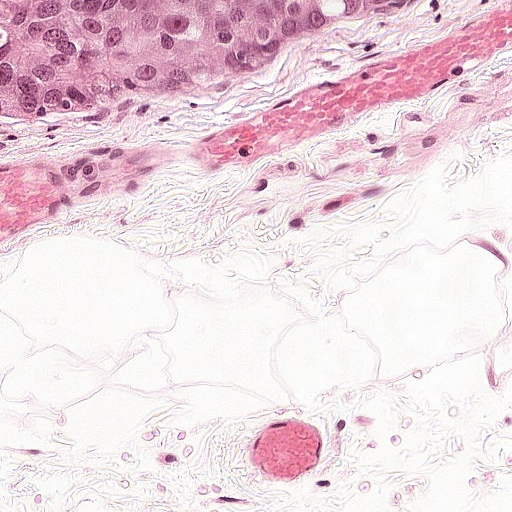
Lymph node section stained with H&E, from a whole-slide image of a breast-cancer sentinel node. Magnification about 20×, about 0.25 mm across the frame.
Metastatic tumour outline, simplified to 6 points and listed clockwise in crop pixels (x, y): (0, 0), (455, 0), (370, 52), (224, 77), (132, 104), (0, 115).
Tumour covers about 15% of the frame.